This is a crop of a whole-slide image: an H&E-stained breast-cancer sentinel lymph node section at roughly 20× magnification (the crop spans about 0.25 mm).
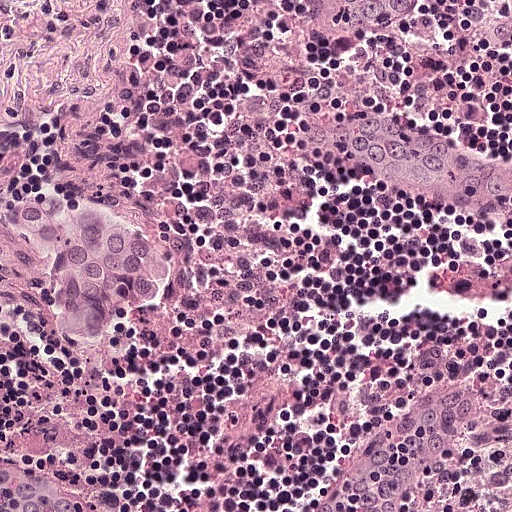
Tumour region outline (a closed clockwise path, crop pixels): (55, 183), (97, 194), (112, 208), (177, 240), (172, 301), (158, 313), (132, 314), (84, 353), (64, 351), (44, 317), (38, 266), (0, 244), (0, 198), (21, 184).
Tumour covers about 5% of the frame.